Question: 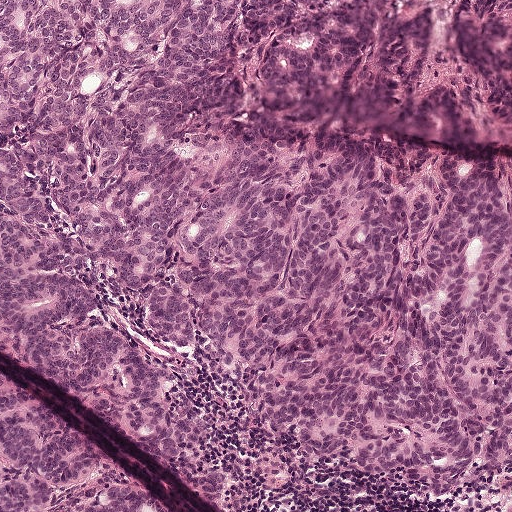
A 0.5-mm field of an H&E-stained sentinel lymph node from a breast-cancer patient (whole-slide image), shown at about 10×.
About how much of this crop is taken up by metastatic carcinoma?

Choices:
 (A) about 10% to 20%
 (B) about 5% or less
 (C) none: no tumour is outlined
 (D) about 50% or more
 (E) about 25% to 45%

Answer: (D) about 50% or more
About 85% of the field is tumour.
Boundaries of three metastatic tumour regions, simplified and listed clockwise, largest first: region 1: (0, 0), (350, 0), (330, 80), (198, 90), (193, 112), (207, 121), (321, 120), (428, 152), (511, 161), (511, 480), (499, 511), (224, 511), (152, 446), (4, 361); region 2: (0, 378), (80, 428), (132, 487), (167, 511), (0, 511); region 3: (464, 0), (511, 0), (511, 16), (497, 13), (490, 8).